Question: 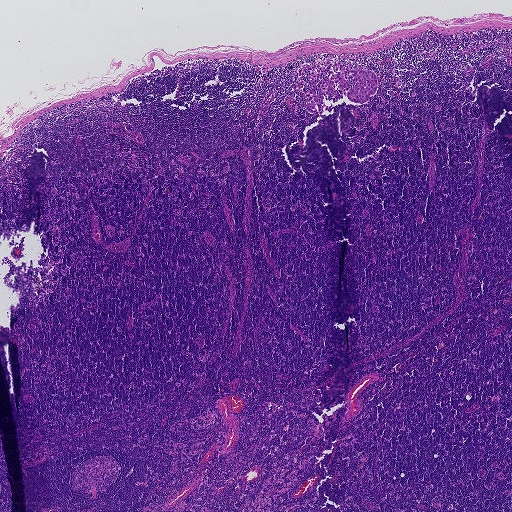
A 1.9-mm field of an H&E-stained sentinel lymph node from a breast-cancer patient (whole-slide image), shown at about 2.5×.
Roughly what share of this field is metastatic tumour?

Choices:
 (A) about 25% to 45%
 (B) about 5% or less
 (C) about 10% to 20%
 (D) about 50% or more
 (E) none: no tumour is outlined

Answer: (B) about 5% or less
Under 5% of the field is tumour.
Tumour region outline (a closed clockwise path, crop pixels): (339, 66), (342, 66), (346, 70), (359, 69), (374, 72), (376, 90), (368, 100), (362, 104), (347, 99), (344, 95), (323, 95), (326, 105), (332, 106), (329, 111), (317, 113), (308, 111), (305, 106), (311, 85), (310, 79), (315, 82), (316, 94), (329, 77), (325, 70), (340, 70).